This is a crop of a whole-slide image: an H&E-stained breast-cancer sentinel lymph node section at roughly 2.5× magnification (the crop spans about 1.9 mm).
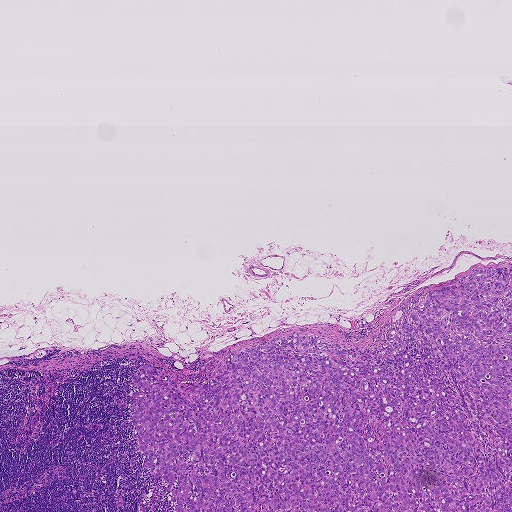
Metastatic tumour outline, simplified to 19 points and listed clockwise in crop pixels (x, y): (511, 267), (511, 511), (179, 511), (171, 486), (143, 466), (129, 407), (145, 360), (180, 389), (205, 383), (231, 354), (287, 335), (336, 343), (372, 364), (376, 355), (364, 350), (380, 349), (431, 290), (459, 286), (478, 268).
About 25% of the image area is annotated as tumour.